Lymph node section stained with H&E, from a whole-slide image of a breast-cancer sentinel node. Magnification about 40×, about 0.12 mm across the frame.
Question: 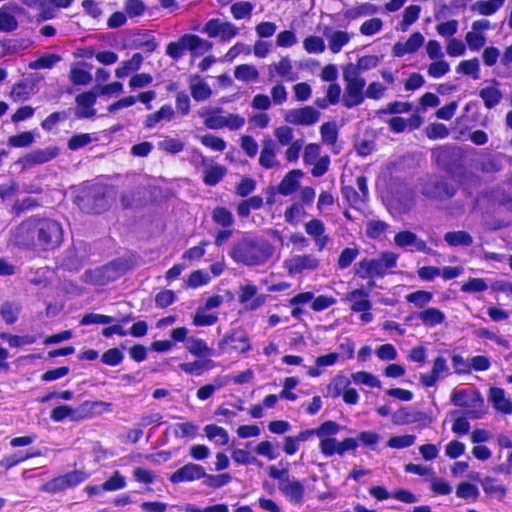
About how much of this crop is taken up by metastatic carcinoma?

Choices:
 (A) none: no tumour is outlined
 (B) about 10% to 20%
 (C) about 25% to 45%
 (D) about 50% or more
 (E) about 5% or less

Answer: (B) about 10% to 20%
About 15% of the field is tumour.
Metastatic tumour outline, simplified to 16 points and listed clockwise in crop pixels (x, y): (433, 124), (511, 143), (511, 260), (447, 264), (363, 223), (354, 196), (205, 198), (153, 277), (72, 320), (0, 338), (0, 221), (61, 189), (153, 158), (223, 182), (314, 189), (361, 182).